Question: 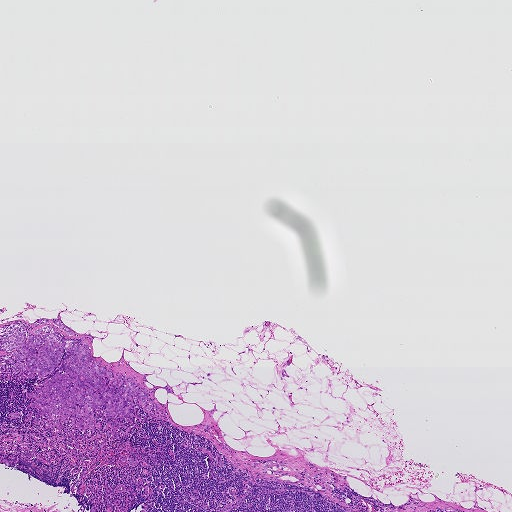
Lymph node section stained with H&E, from a whole-slide image of a breast-cancer sentinel node. Magnification about 2.5×, about 1.9 mm across the frame.
What fraction of the image area is metastatic tumour?

Choices:
 (A) about 5% or less
 (B) about 25% to 45%
 (C) about 50% or more
 (D) none: no tumour is outlined
 (E) about 10% to 20%

Answer: (A) about 5% or less
Boundaries of four metastatic tumour regions, simplified and listed clockwise, largest first: region 1: (16, 322), (33, 334), (47, 325), (61, 339), (86, 340), (116, 380), (152, 388), (168, 419), (140, 404), (132, 421), (106, 418), (104, 405), (93, 411), (99, 430), (56, 426), (27, 395), (52, 374), (4, 377), (0, 356), (12, 351), (0, 350), (0, 328); region 2: (43, 318), (49, 319), (53, 318), (57, 319), (66, 326), (75, 331), (75, 333), (77, 333), (78, 334), (78, 336), (76, 336), (73, 336), (71, 336), (63, 330), (54, 324), (50, 323), (48, 324), (44, 323), (35, 327), (34, 326), (34, 324); region 3: (121, 456), (126, 456), (132, 459), (133, 460), (135, 461), (136, 460), (138, 460), (138, 462), (137, 464), (134, 465), (128, 464), (125, 461), (121, 460), (119, 459), (119, 457); region 4: (110, 420), (112, 422), (110, 425), (114, 425), (114, 427), (111, 430), (111, 431), (108, 436), (106, 436), (105, 434), (105, 432), (110, 428), (108, 422), (108, 421).
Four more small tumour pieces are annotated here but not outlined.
About 5% of the field is tumour.